Question: 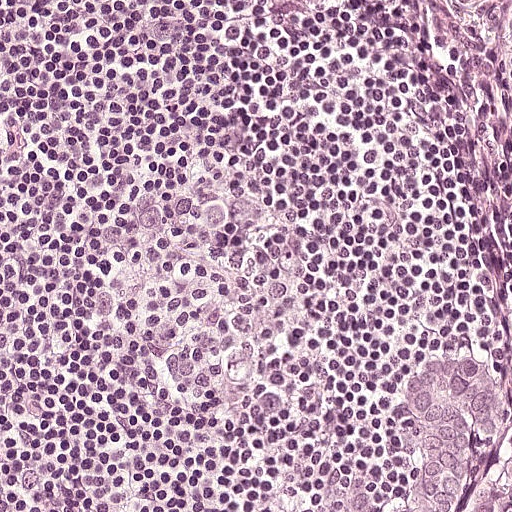
This is a crop of a whole-slide image: an H&E-stained breast-cancer sentinel lymph node section at roughly 20× magnification (the crop spans about 0.25 mm).
About how much of this crop is taken up by metastatic carcinoma?

Choices:
 (A) about 10% to 20%
 (B) none: no tumour is outlined
 (C) about 25% to 45%
 (D) about 50% or more
 (E) about 5% or less

Answer: (E) about 5% or less
Outlines of two tumour regions, largest first (closed clockwise paths, crop pixels): region 1: (511, 355), (511, 511), (406, 511), (412, 492), (406, 431), (397, 405), (406, 374), (425, 357); region 2: (509, 0), (511, 0), (511, 88), (508, 86), (502, 78), (496, 64), (498, 31), (501, 24), (501, 20), (504, 14), (506, 6), (508, 4), (508, 2), (509, 2).
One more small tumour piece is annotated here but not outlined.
About 5% of the field is tumour.